Image:
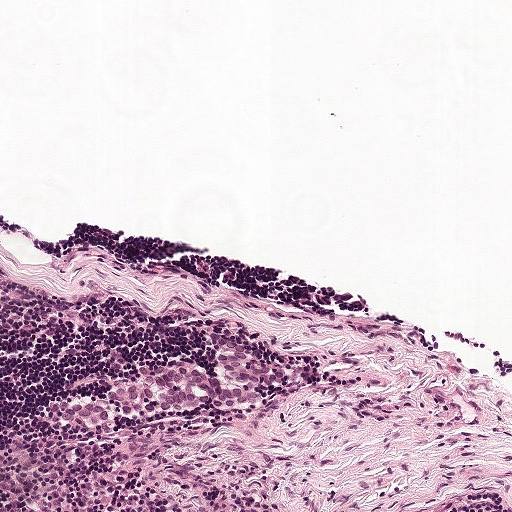
H&E-stained section of a sentinel lymph node (breast cancer), from a whole-slide image, viewed at about 10×: the field is about 0.5 mm across.
Question:
Does this lymph node field contain metastatic tumour?
Answer:
Yes.
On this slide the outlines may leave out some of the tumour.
Metastatic tumour outline, simplified to 20 points and listed clockwise in crop pixels (x, y): (244, 352), (289, 378), (266, 384), (266, 398), (254, 405), (203, 401), (156, 416), (118, 416), (102, 427), (83, 420), (59, 421), (50, 408), (50, 403), (61, 397), (100, 394), (143, 364), (192, 361), (214, 372), (218, 370), (216, 354).
The annotated tumour makes up about 5% of the crop.